Question: 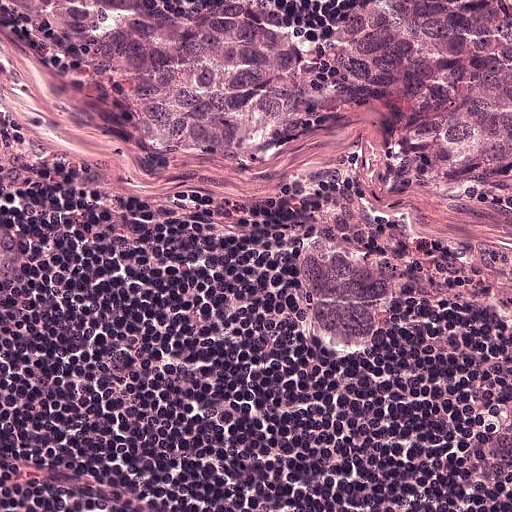
H&E-stained section of a sentinel lymph node (breast cancer), from a whole-slide image, viewed at about 20×: the field is about 0.25 mm across.
About how much of this crop is taken up by metastatic carcinoma?

Choices:
 (A) about 25% to 45%
 (B) about 5% or less
 (C) none: no tumour is outlined
 (D) about 50% or more
 (E) about 10% to 20%

Answer: (D) about 50% or more
About 50% of the field is tumour.
Outlines of two tumour regions, largest first (closed clockwise paths, crop pixels): region 1: (0, 0), (511, 0), (511, 308), (477, 302), (409, 258), (413, 286), (386, 328), (358, 353), (331, 352), (295, 310), (306, 254), (399, 251), (334, 198), (290, 202), (268, 217), (198, 217), (66, 154), (22, 110), (0, 104); region 2: (502, 382), (511, 382), (511, 511), (445, 511), (445, 490), (436, 478), (438, 434), (476, 396).